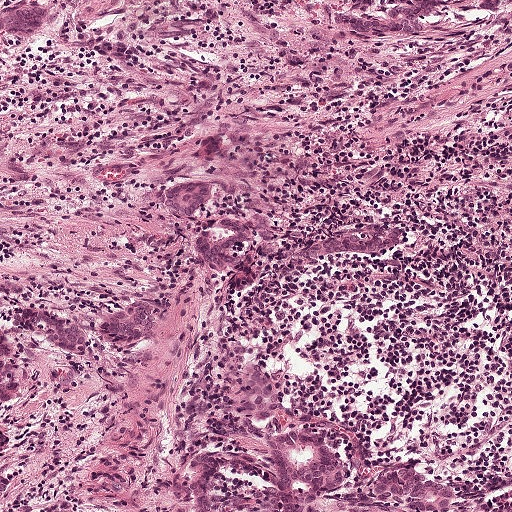
This is a crop of a whole-slide image: an H&E-stained breast-cancer sentinel lymph node section at roughly 10× magnification (the crop spans about 0.5 mm).
Outlines of six tumour regions, largest first (closed clockwise paths, crop pixels): region 1: (220, 352), (247, 356), (275, 376), (294, 416), (333, 430), (383, 470), (440, 480), (477, 503), (511, 494), (511, 511), (164, 511), (184, 376); region 2: (133, 296), (145, 299), (147, 304), (145, 340), (114, 349), (100, 348), (87, 342), (73, 353), (65, 353), (9, 324), (0, 327), (0, 302), (39, 300), (77, 313), (100, 309); region 3: (190, 174), (208, 176), (214, 186), (208, 196), (213, 216), (234, 215), (247, 222), (246, 242), (232, 262), (216, 267), (205, 261), (196, 248), (187, 224), (156, 201), (158, 187); region 4: (319, 0), (442, 0), (442, 8), (430, 12), (426, 29), (412, 34), (367, 33), (355, 32), (341, 24), (325, 11); region 5: (16, 2), (37, 3), (48, 7), (55, 11), (52, 29), (50, 34), (41, 36), (2, 33), (0, 31), (0, 8); region 6: (0, 340), (10, 364), (10, 390), (0, 402).
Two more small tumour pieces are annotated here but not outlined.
The annotated tumour makes up about 15% of the crop.